H&E-stained section of a sentinel lymph node (breast cancer), from a whole-slide image, viewed at about 20×: the field is about 0.25 mm across.
Question: 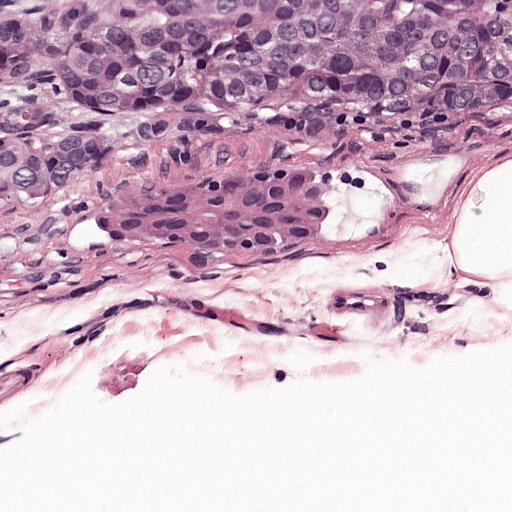
Roughly what share of this field is metastatic tumour?

Choices:
 (A) none: no tumour is outlined
 (B) about 25% to 45%
 (C) about 50% or more
 (D) about 5% or less
 (E) about 10% to 20%

Answer: (B) about 25% to 45%
About 45% of the field is tumour.
The outlined metastatic tumour's edge, as a closed clockwise path of 6 points: (0, 0), (511, 0), (511, 130), (366, 190), (258, 274), (0, 277).